This is a crop of a whole-slide image: an H&E-stained breast-cancer sentinel lymph node section at roughly 20× magnification (the crop spans about 0.23 mm).
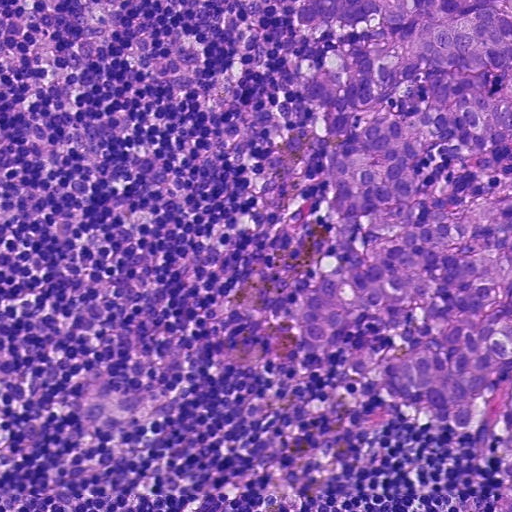
Question: Which parts of this field are metastatic tumour? Answer with the outline of each region, in pixels.
Answer: One metastatic tumour region; its boundary, reduced to 17 corners and listed clockwise: (299, 0), (511, 0), (511, 511), (500, 416), (464, 434), (424, 428), (366, 373), (396, 347), (366, 316), (337, 344), (298, 356), (286, 317), (325, 247), (328, 207), (304, 48), (342, 35), (302, 24).
The annotated tumour makes up about 30% of the crop.